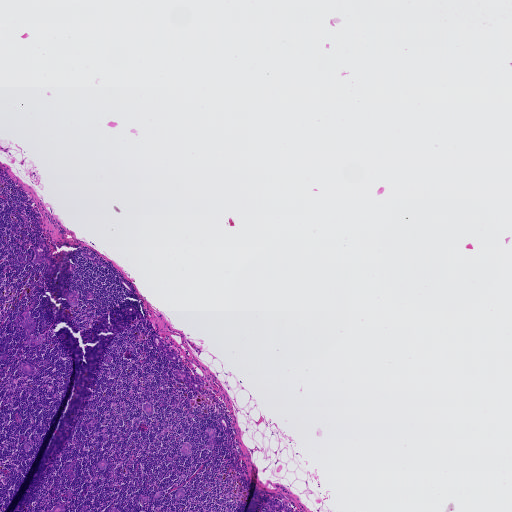
This is a crop of a whole-slide image: an H&E-stained breast-cancer sentinel lymph node section at roughly 2.5× magnification (the crop spans about 1.9 mm).
Outlines of the eight largest metastatic tumour regions, each a closed clockwise path in crop pixels (x, y), largest first: region 1: (28, 312), (30, 312), (32, 316), (36, 323), (36, 326), (30, 334), (35, 336), (35, 338), (44, 333), (45, 335), (45, 340), (42, 344), (34, 346), (27, 346), (26, 344), (25, 342), (31, 337), (29, 335), (27, 336), (24, 329), (20, 326), (20, 323), (23, 319), (25, 317), (24, 315); region 2: (42, 240), (45, 243), (48, 253), (53, 258), (53, 273), (48, 273), (47, 271), (48, 264), (47, 262), (42, 264), (34, 264), (33, 262), (35, 255), (33, 248), (39, 244); region 3: (176, 370), (186, 372), (191, 377), (201, 379), (204, 383), (202, 390), (201, 392), (190, 387), (187, 386), (171, 372); region 4: (156, 333), (161, 338), (165, 345), (168, 346), (170, 350), (177, 355), (178, 357), (177, 362), (173, 362), (168, 359), (159, 348), (154, 345), (153, 334); region 5: (269, 499), (284, 504), (291, 511), (279, 511), (275, 509), (272, 509), (271, 511), (268, 511), (265, 507), (267, 504), (267, 500); region 6: (77, 290), (79, 291), (79, 294), (78, 306), (76, 307), (71, 307), (68, 303), (65, 295); region 7: (24, 363), (27, 363), (32, 364), (37, 369), (37, 371), (35, 373), (30, 374), (22, 372), (19, 368), (20, 366); region 8: (222, 416), (224, 416), (227, 421), (230, 433), (229, 434), (224, 432), (221, 428), (218, 422), (218, 419), (220, 417).
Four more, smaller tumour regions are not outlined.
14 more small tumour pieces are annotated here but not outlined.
Under 5% of the image area is annotated as tumour.